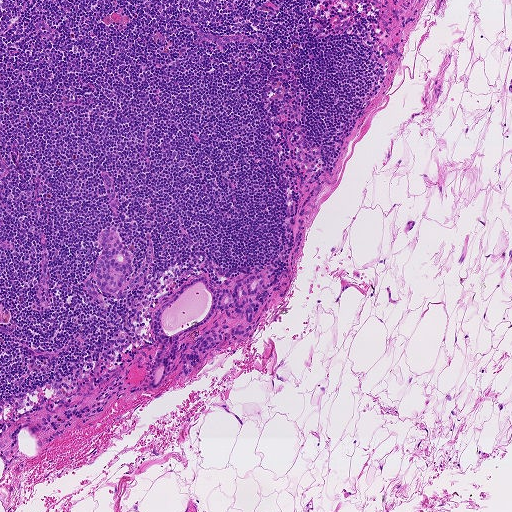
This is a crop of a whole-slide image: an H&E-stained breast-cancer sentinel lymph node section at roughly 5× magnification (the crop spans about 0.93 mm).
Boundaries of four metastatic tumour regions, simplified and listed clockwise, largest first: region 1: (263, 274), (262, 287), (248, 296), (256, 303), (254, 320), (242, 321), (234, 308), (216, 311), (206, 323), (178, 339), (177, 351), (168, 360), (165, 377), (156, 388), (150, 380), (160, 344), (153, 335), (154, 313), (181, 285), (198, 276), (207, 276), (215, 290), (232, 291), (246, 277); region 2: (105, 230), (118, 233), (122, 246), (132, 254), (128, 285), (118, 293), (105, 293), (99, 288), (95, 280), (95, 263), (103, 248), (97, 239), (98, 234); region 3: (212, 329), (222, 336), (221, 345), (206, 354), (198, 353), (200, 361), (198, 365), (194, 367), (190, 374), (186, 375), (180, 365), (178, 364), (179, 357), (191, 352), (190, 348), (194, 341), (208, 330); region 4: (251, 325), (251, 327), (251, 330), (240, 336), (231, 335), (230, 329), (231, 327), (234, 328), (236, 330), (240, 331).
About 5% of the image area is annotated as tumour.